Question: 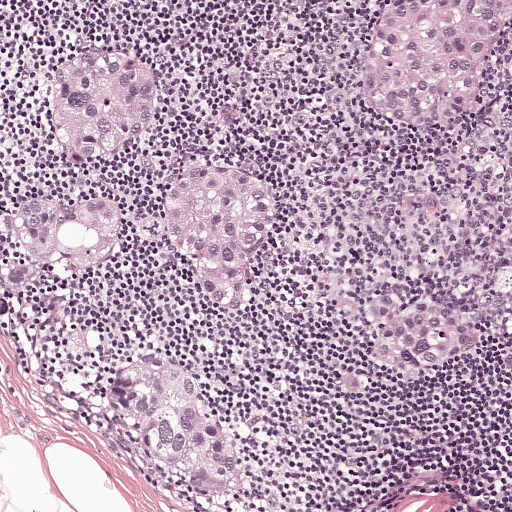
At roughly what magnification is this field shown?

Choices:
 (A) about 40×
 (B) about 10×
 (C) about 20×
 (D) about 2.5×
 (E) about 5×

Answer: (B) about 10×
H&E-stained section of a sentinel lymph node (breast cancer), from a whole-slide image, viewed at about 10×: the field is about 0.5 mm across.
Boundaries of six metastatic tumour regions, simplified and listed clockwise, largest first: region 1: (144, 350), (186, 357), (205, 374), (236, 434), (245, 461), (247, 490), (237, 499), (225, 498), (156, 467), (110, 435), (96, 410), (96, 378), (108, 366); region 2: (190, 162), (214, 163), (278, 188), (281, 214), (252, 261), (250, 303), (242, 318), (230, 322), (205, 314), (188, 275), (156, 244), (150, 228), (160, 188); region 3: (511, 0), (490, 37), (469, 96), (442, 118), (416, 123), (400, 120), (372, 96), (362, 72), (364, 44), (373, 19), (392, 3); region 4: (105, 189), (118, 190), (127, 197), (128, 224), (112, 263), (100, 276), (30, 290), (14, 326), (1, 326), (0, 274), (18, 260), (6, 235), (7, 216), (16, 202), (26, 194), (71, 198); region 5: (89, 46), (149, 66), (153, 80), (153, 96), (136, 135), (114, 156), (102, 159), (75, 158), (66, 152), (55, 131), (50, 94), (57, 67), (76, 51); region 6: (376, 292), (392, 292), (412, 299), (436, 296), (476, 314), (487, 323), (487, 337), (480, 346), (448, 372), (408, 376), (380, 366), (368, 368), (376, 376), (376, 390), (366, 395), (350, 395), (337, 388), (337, 376), (360, 368), (357, 356), (378, 335), (369, 326), (364, 300).
Tumour covers about 25% of the frame.